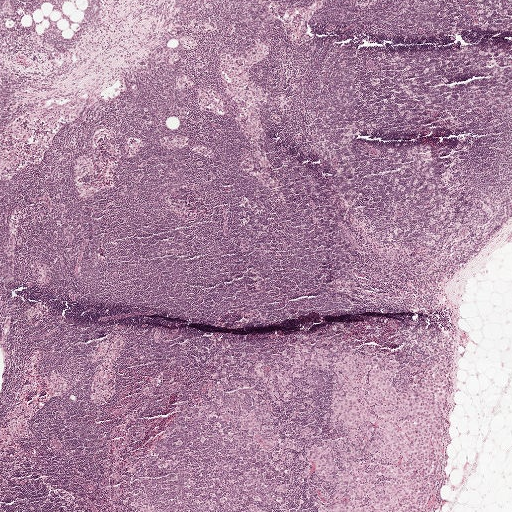
This is a crop of a whole-slide image: an H&E-stained breast-cancer sentinel lymph node section at roughly 2.5× magnification (the crop spans about 2.0 mm).
Metastatic tumour is annotated in this field.
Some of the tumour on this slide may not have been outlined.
Metastatic tumour outline, simplified to 11 points and listed clockwise in crop pixels (x, y): (335, 344), (409, 365), (425, 347), (450, 344), (454, 371), (430, 511), (121, 511), (121, 487), (137, 456), (210, 400), (215, 359).
About 15% of the image area is annotated as tumour.